Lymph node section stained with H&E, from a whole-slide image of a breast-cancer sentinel node. Magnification about 2.5×, about 1.9 mm across the frame.
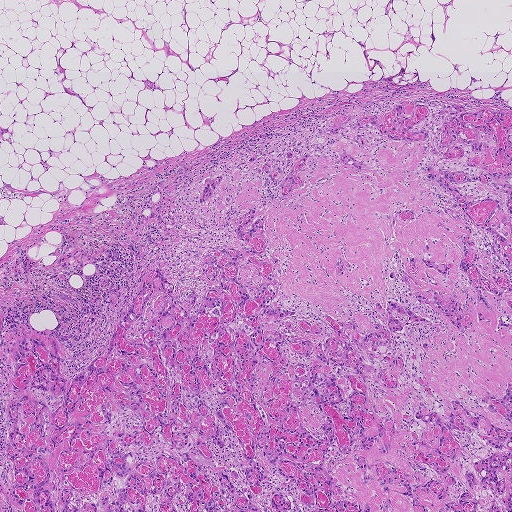
One metastatic tumour region; its boundary, reduced to 24 corners and listed clockwise: (407, 100), (507, 110), (511, 511), (22, 511), (6, 501), (12, 344), (26, 331), (56, 338), (69, 381), (105, 349), (154, 267), (181, 295), (219, 285), (201, 260), (237, 249), (234, 226), (251, 209), (200, 206), (205, 179), (269, 151), (282, 180), (292, 165), (283, 156), (342, 113).
The annotated tumour makes up about 60% of the crop.